Question: 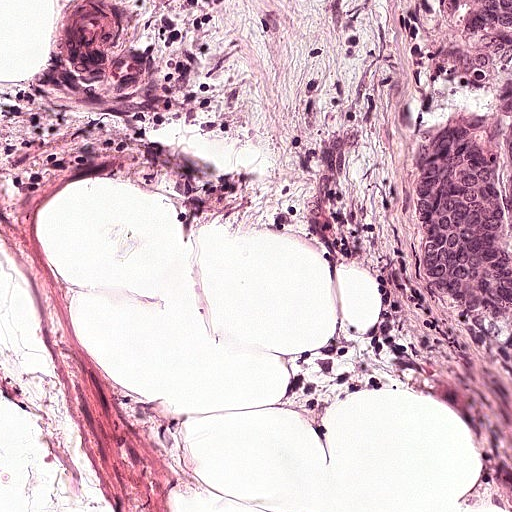
H&E-stained section of a sentinel lymph node (breast cancer), from a whole-slide image, viewed at about 20×: the field is about 0.25 mm across.
About how much of this crop is taken up by metastatic carcinoma?

Choices:
 (A) about 50% or more
 (B) about 25% to 45%
 (C) none: no tumour is outlined
 (D) about 10% to 20%
 (E) about 5% or less

Answer: (D) about 10% to 20%
About 10% of the field is tumour.
The outlined metastatic tumour's edge, as a closed clockwise path of 8 points: (450, 0), (511, 0), (511, 452), (498, 442), (487, 405), (452, 348), (434, 260), (434, 130).
Question: 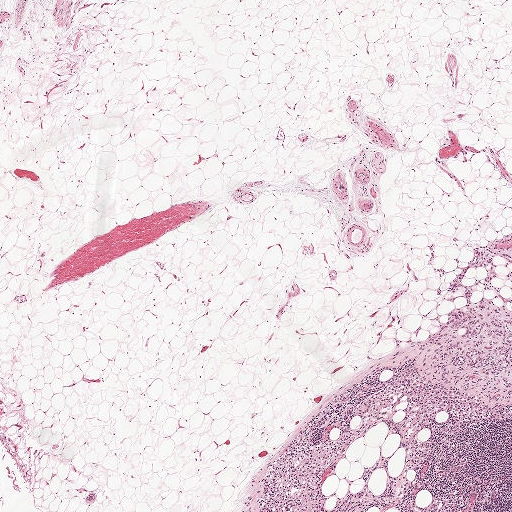
Lymph node section stained with H&E, from a whole-slide image of a breast-cancer sentinel node. Magnification about 2.5×, about 2.0 mm across the frame.
About how much of this crop is taken up by metastatic carcinoma?

Choices:
 (A) about 10% to 20%
 (B) about 50% or more
 (C) about 25% to 45%
 (D) none: no tumour is outlined
 (E) about 5% or less

Answer: (E) about 5% or less
About 5% of the field is tumour.
The outlined metastatic tumour's edge, as a closed clockwise path of 11 points: (511, 232), (511, 407), (449, 397), (431, 386), (417, 368), (419, 351), (438, 333), (453, 307), (446, 298), (450, 282), (489, 244).
Question: 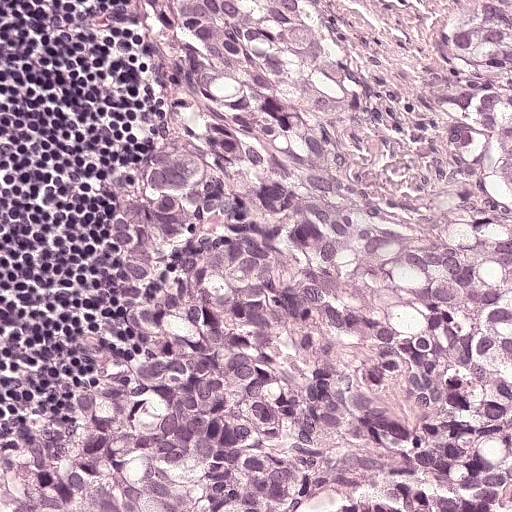
A 0.25-mm field of an H&E-stained sentinel lymph node from a breast-cancer patient (whole-slide image), shown at about 20×.
About how much of this crop is taken up by metastatic carcinoma?

Choices:
 (A) about 5% or less
 (B) about 50% or more
 (C) none: no tumour is outlined
 (D) about 10% to 20%
 (E) about 25% to 45%

Answer: (B) about 50% or more
About 80% of the field is tumour.
One metastatic tumour region; its boundary, reduced to 11 corners and listed clockwise: (511, 0), (511, 511), (0, 511), (0, 453), (40, 450), (66, 428), (120, 332), (129, 212), (152, 141), (152, 57), (136, 2).
Question: 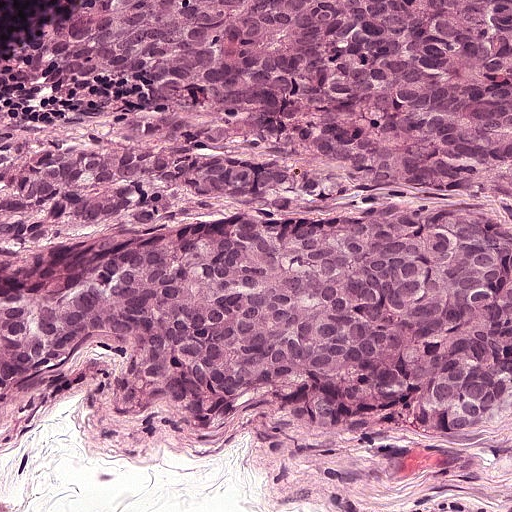
Lymph node section stained with H&E, from a whole-slide image of a breast-cancer sentinel node. Magnification about 20×, about 0.25 mm across the frame.
About how much of this crop is taken up by metastatic carcinoma?

Choices:
 (A) about 10% to 20%
 (B) about 50% or more
 (C) about 5% or less
 (D) about 25% to 45%
 (E) none: no tumour is outlined

Answer: (B) about 50% or more
About 70% of the field is tumour.
Metastatic tumour outline, simplified to 18 points and listed clockwise in crop pixels (x, y): (511, 0), (511, 467), (450, 442), (321, 456), (257, 436), (250, 452), (223, 452), (98, 408), (94, 386), (78, 376), (0, 424), (0, 246), (194, 202), (339, 190), (334, 172), (186, 120), (68, 44), (84, 2).